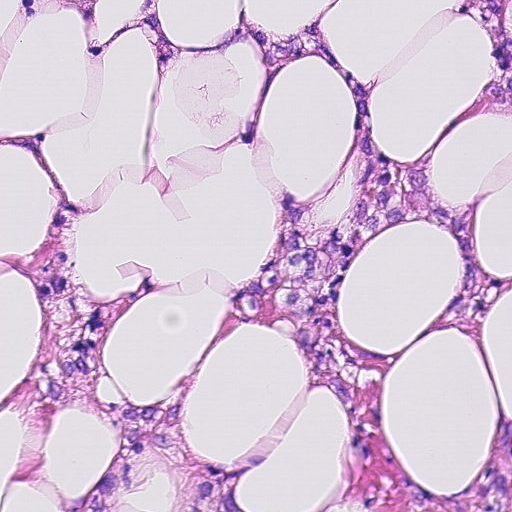
Lymph node section stained with H&E, from a whole-slide image of a breast-cancer sentinel node. Magnification about 20×, about 0.23 mm across the frame.
Question: Is any metastatic breast cancer visible in this crop?
Answer: Yes.
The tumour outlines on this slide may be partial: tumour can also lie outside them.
Outlines of three tumour regions, largest first (closed clockwise paths, crop pixels): region 1: (158, 0), (188, 30), (322, 26), (379, 140), (436, 151), (437, 182), (489, 202), (468, 226), (511, 273), (478, 338), (428, 330), (459, 290), (441, 231), (407, 224), (358, 262), (350, 326), (404, 356), (388, 384), (416, 477), (442, 497), (468, 480), (501, 404), (511, 511), (0, 511), (0, 133), (46, 132), (66, 158), (85, 288), (162, 269), (115, 360), (124, 391), (156, 393), (268, 195), (331, 224), (344, 126), (324, 60), (163, 58), (123, 5); region 2: (458, 0), (511, 0), (511, 117), (475, 116), (470, 102), (485, 73), (483, 40), (452, 16); region 3: (22, 0), (101, 0), (101, 9), (70, 15), (36, 15).
About 50% of the image area is annotated as tumour.